This is a crop of a whole-slide image: an H&E-stained breast-cancer sentinel lymph node section at roughly 10× magnification (the crop spans about 0.46 mm).
Question: 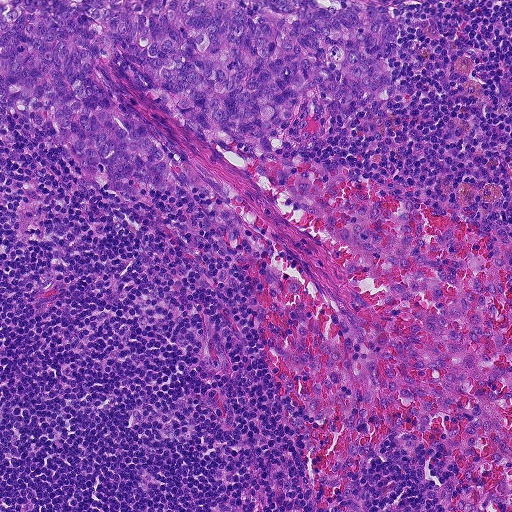
Roughly what share of this field is metastatic tumour?

Choices:
 (A) about 5% or less
 (B) about 50% or more
 (C) about 25% to 45%
 (D) none: no tumour is outlined
 (E) about 10% to 20%

Answer: (E) about 10% to 20%
About 20% of the field is tumour.
Metastatic tumour outline, simplified to 23 points and listed clockwise in crop pixels (x, y): (0, 0), (371, 0), (405, 18), (381, 49), (395, 95), (307, 118), (306, 140), (272, 150), (209, 141), (119, 71), (92, 65), (221, 188), (209, 200), (184, 183), (134, 183), (141, 200), (121, 198), (93, 182), (71, 147), (45, 147), (57, 120), (46, 128), (2, 107).